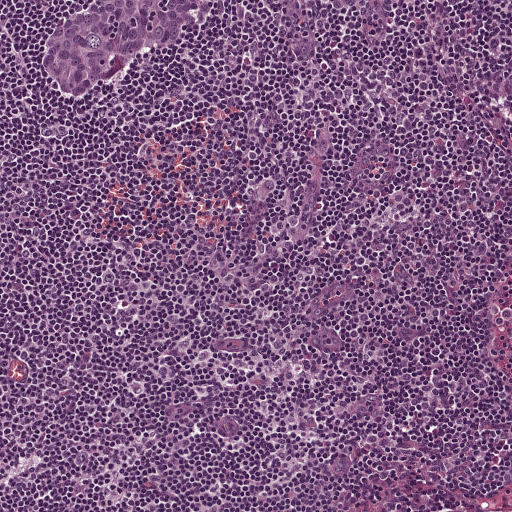
H&E-stained section of a sentinel lymph node (breast cancer), from a whole-slide image, viewed at about 10×: the field is about 0.5 mm across.
Tumour region outline (a closed clockwise path, crop pixels): (79, 0), (196, 0), (188, 40), (176, 52), (160, 54), (128, 72), (80, 121), (42, 76), (36, 56), (55, 17).
The annotated tumour makes up about 5% of the crop.